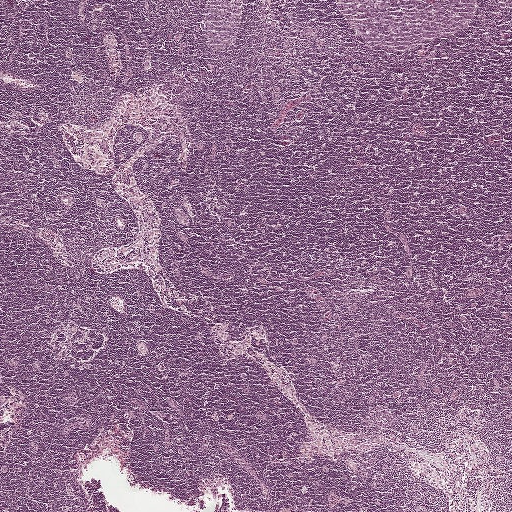
This is a crop of a whole-slide image: an H&E-stained breast-cancer sentinel lymph node section at roughly 2.5× magnification (the crop spans about 2.0 mm).
Question: Is there metastatic carcinoma in this field?
Answer: No: no metastatic tumour is outlined anywhere in this field.